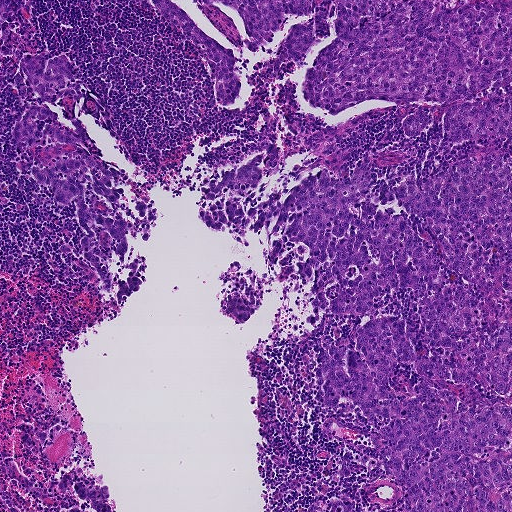
A 0.93-mm field of an H&E-stained sentinel lymph node from a breast-cancer patient (whole-slide image), shown at about 5×.
Six metastatic tumour regions, each outlined as a closed clockwise path in crop pixels (x, y), largest first: region 1: (273, 142), (260, 202), (323, 170), (346, 182), (366, 151), (369, 193), (398, 214), (381, 192), (406, 174), (510, 149), (511, 511), (389, 511), (403, 487), (373, 442), (389, 422), (330, 407), (315, 376), (324, 332), (337, 347), (380, 317), (445, 353), (415, 291), (337, 314), (311, 304), (324, 262), (303, 285), (280, 263), (236, 325), (231, 267), (263, 286), (282, 228), (250, 247), (214, 231), (202, 185); region 2: (511, 0), (511, 142), (450, 144), (446, 109), (418, 135), (403, 134), (405, 116), (439, 102), (378, 98), (328, 114), (302, 90), (336, 37), (338, 9), (308, 64), (289, 61), (278, 74), (272, 65), (286, 31), (314, 13), (286, 15), (284, 29), (251, 52), (238, 13), (205, 2); region 3: (0, 0), (12, 4), (13, 35), (42, 58), (64, 54), (87, 86), (78, 120), (131, 183), (115, 186), (120, 216), (140, 220), (132, 204), (146, 197), (156, 209), (144, 242), (143, 232), (126, 234), (121, 267), (112, 249), (104, 262), (118, 281), (134, 258), (144, 262), (146, 279), (120, 308), (118, 285), (105, 289), (81, 255), (76, 206), (59, 206), (28, 171), (77, 149), (12, 140), (37, 103), (18, 92), (22, 54), (0, 56); region 4: (153, 0), (171, 0), (186, 12), (208, 36), (232, 50), (235, 56), (234, 71), (240, 84), (233, 104), (219, 105), (215, 99), (213, 78), (205, 59), (194, 49), (187, 37), (160, 14); region 5: (76, 466), (94, 483), (107, 484), (110, 494), (108, 500), (102, 502), (112, 511), (94, 511), (90, 504), (84, 511), (57, 511), (60, 507), (73, 507), (84, 502), (78, 499), (75, 494), (74, 482), (69, 490), (63, 491), (57, 489), (59, 477), (70, 469); region 6: (339, 502), (345, 504), (352, 508), (354, 511), (333, 511), (334, 506).
About 45% of this field is tumour.